A 0.5-mm field of an H&E-stained sentinel lymph node from a breast-cancer patient (whole-slide image), shown at about 10×.
Question: 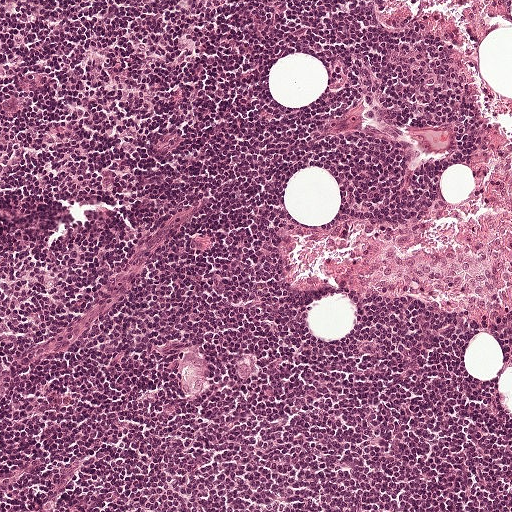
About how much of this crop is taken up by metastatic carcinoma?

Choices:
 (A) about 5% or less
 (B) none: no tumour is outlined
 (C) about 10% to 20%
 (D) about 50% or more
 (E) about 25% to 45%

Answer: (A) about 5% or less
The outlined metastatic tumour's edge, as a closed clockwise path of 10 points: (184, 349), (196, 349), (207, 360), (202, 373), (204, 385), (195, 396), (183, 394), (179, 390), (175, 374), (177, 359).
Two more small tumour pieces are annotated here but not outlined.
Under 5% of the field is tumour.